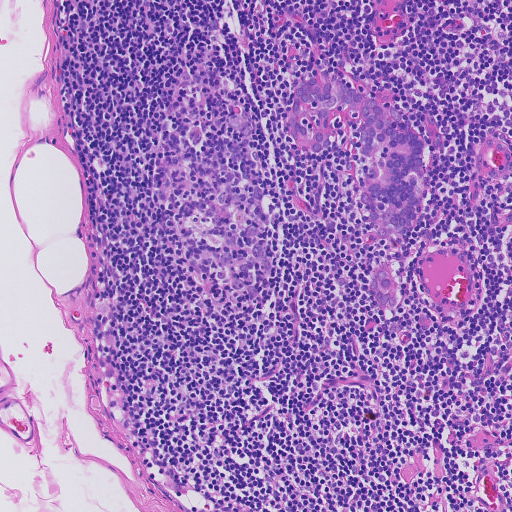
A 0.46-mm field of an H&E-stained sentinel lymph node from a breast-cancer patient (whole-slide image), shown at about 10×.
Question: Outline the metastatic carcinoma in this image, as closed paths of (x, y) pixel coordinates.
Answer: Outlines of two tumour regions, largest first (closed clockwise paths, crop pixels): region 1: (325, 70), (393, 108), (425, 140), (426, 186), (413, 229), (382, 237), (369, 218), (368, 207), (359, 201), (364, 175), (371, 162), (358, 149), (362, 142), (358, 109), (342, 104), (334, 108), (330, 128), (334, 142), (314, 154), (294, 142), (286, 130), (299, 85); region 2: (380, 266), (385, 266), (399, 284), (398, 295), (399, 302), (394, 309), (386, 308), (368, 295), (367, 282).
About 5% of this field is tumour.